Question: 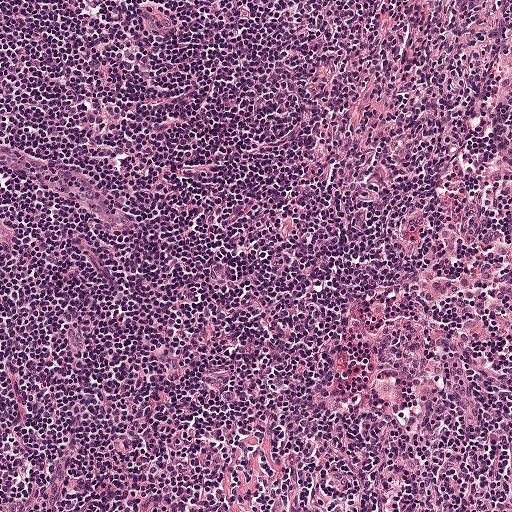
Which magnification is this H&E lymph node field most likely shown at?

Choices:
 (A) about 2.5×
 (B) about 20×
 (C) about 10×
 (D) about 40×
 (E) about 5×

Answer: (C) about 10×
Lymph node section stained with H&E, from a whole-slide image of a breast-cancer sentinel node. Magnification about 10×, about 0.5 mm across the frame.